Image:
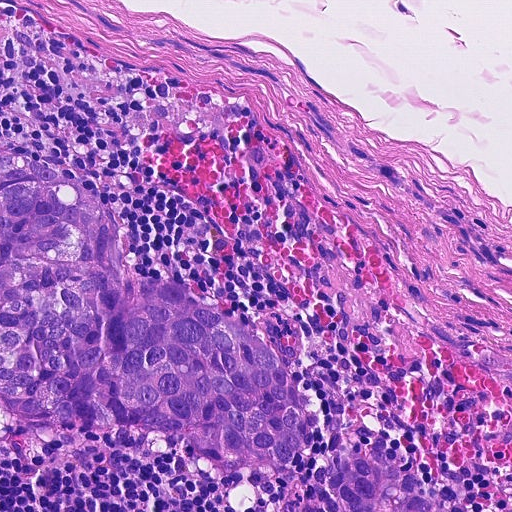
Lymph node section stained with H&E, from a whole-slide image of a breast-cancer sentinel node. Magnification about 20×, about 0.23 mm across the frame.
Question:
Which parts of this field are metastatic tumour? Answer with the outline of each region, in pixels.
Answer:
The outlined metastatic tumour's edge, as a closed clockwise path of 21 points: (0, 144), (92, 188), (114, 214), (136, 278), (170, 282), (276, 353), (310, 432), (298, 458), (326, 470), (357, 448), (373, 452), (418, 479), (444, 511), (340, 511), (321, 474), (295, 460), (274, 476), (242, 480), (156, 428), (70, 428), (0, 418).
About 25% of the image area is annotated as tumour.